Question: 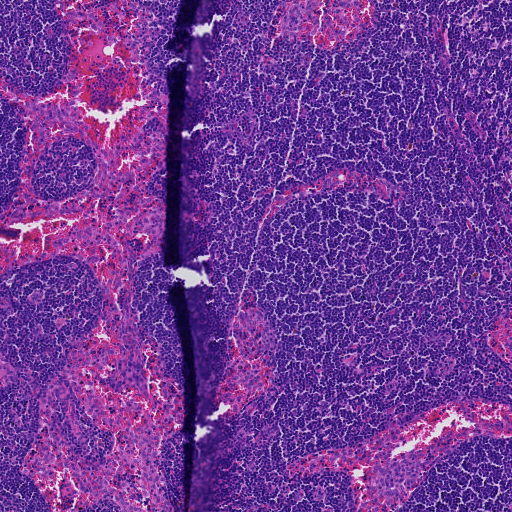
Which magnification is this H&E lymph node field most likely shown at?

Choices:
 (A) about 5×
 (B) about 20×
 (C) about 40×
 (D) about 10×
 (E) about 2.5×

Answer: (A) about 5×
This is a crop of a whole-slide image: an H&E-stained breast-cancer sentinel lymph node section at roughly 5× magnification (the crop spans about 0.93 mm).